Question: 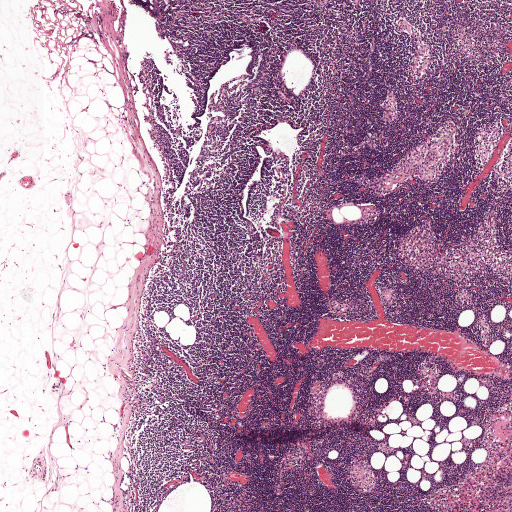
Which magnification is this H&E lymph node field most likely shown at?

Choices:
 (A) about 10×
 (B) about 2.5×
 (C) about 20×
 (D) about 5×
 (E) about 40×

Answer: (B) about 2.5×
Lymph node section stained with H&E, from a whole-slide image of a breast-cancer sentinel node. Magnification about 2.5×, about 2.0 mm across the frame.